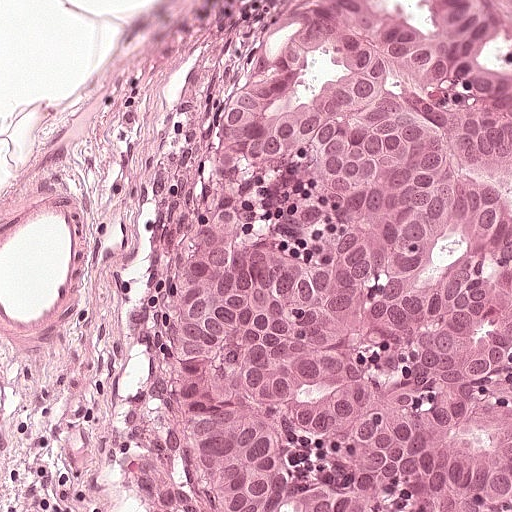
This is a crop of a whole-slide image: an H&E-stained breast-cancer sentinel lymph node section at roughly 20× magnification (the crop spans about 0.25 mm).
This field holds annotated metastatic tumour.
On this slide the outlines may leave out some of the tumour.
Tumour region outline (a closed clockwise path, crop pixels): (338, 36), (381, 54), (415, 90), (476, 98), (511, 124), (511, 511), (212, 511), (184, 476), (168, 376), (174, 238), (194, 167), (260, 67).
The annotated tumour makes up about 55% of the crop.